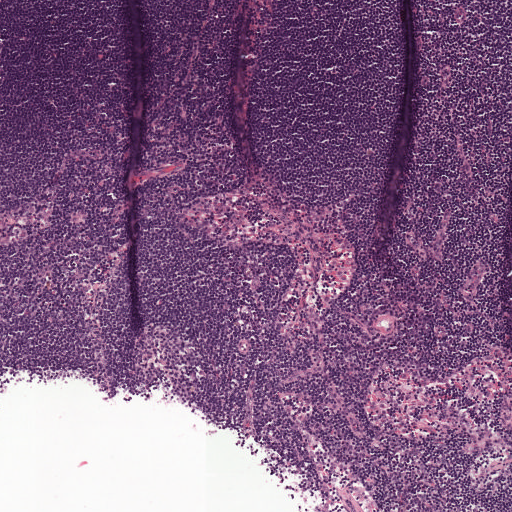
A 1-mm field of an H&E-stained sentinel lymph node from a breast-cancer patient (whole-slide image), shown at about 5×.